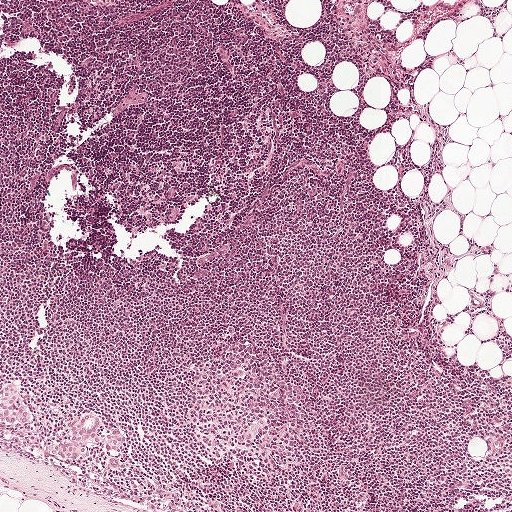
H&E-stained section of a sentinel lymph node (breast cancer), from a whole-slide image, viewed at about 5×: the field is about 1 mm across.
Outlines of two tumour regions, largest first (closed clockwise paths, crop pixels): region 1: (81, 415), (98, 415), (101, 422), (99, 433), (102, 434), (107, 434), (114, 428), (119, 428), (123, 435), (122, 447), (114, 451), (98, 444), (89, 444), (86, 446), (87, 454), (78, 455), (67, 461), (44, 453), (44, 442), (67, 435), (69, 419); region 2: (13, 382), (14, 387), (19, 391), (27, 413), (27, 419), (22, 424), (12, 421), (0, 423), (0, 384).
Under 5% of the image area is annotated as tumour.